Image:
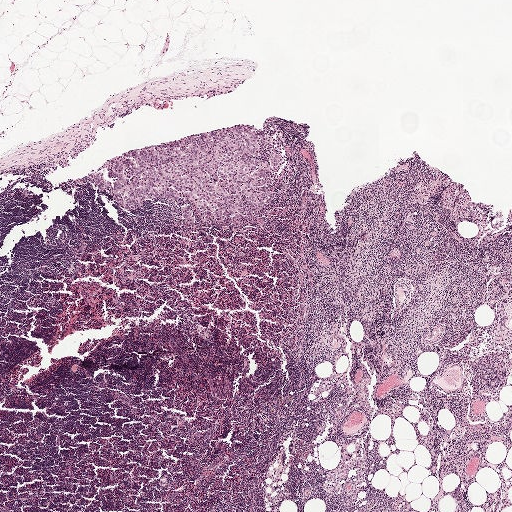
H&E-stained section of a sentinel lymph node (breast cancer), from a whole-slide image, viewed at about 2.5×: the field is about 2.0 mm across.
Question:
Is there metastatic carcinoma in this field?
Answer:
Yes.
Outlines of two tumour regions, largest first (closed clockwise paths, crop pixels): region 1: (246, 126), (273, 137), (262, 154), (264, 162), (278, 154), (282, 163), (262, 188), (277, 193), (274, 200), (239, 220), (218, 222), (204, 221), (193, 201), (182, 196), (144, 197), (135, 211), (121, 206), (93, 175), (115, 183), (110, 166), (122, 154); region 2: (184, 204), (191, 205), (194, 220), (193, 226), (187, 226), (182, 222), (179, 216), (181, 209).
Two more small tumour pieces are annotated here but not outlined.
About 5% of this field is tumour.